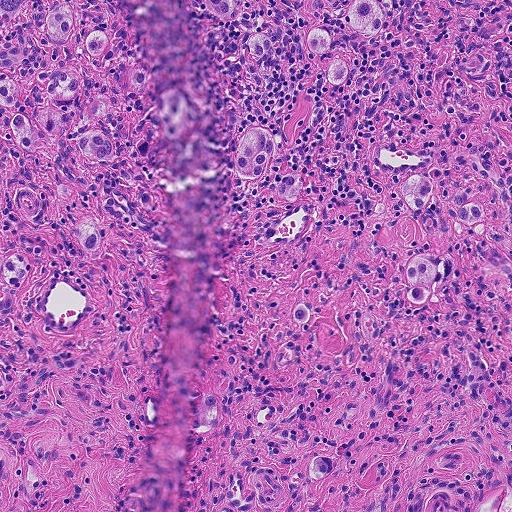
H&E-stained section of a sentinel lymph node (breast cancer), from a whole-slide image, viewed at about 10×: the field is about 0.46 mm across.
Question: Show where the tumour is in this image.
Answer: The eight largest tumour regions' boundaries, simplified and listed clockwise, largest first: region 1: (0, 0), (28, 0), (23, 23), (36, 46), (16, 77), (51, 63), (75, 66), (86, 88), (80, 100), (100, 96), (106, 108), (96, 128), (110, 136), (116, 160), (92, 161), (75, 142), (46, 132), (38, 155), (26, 153), (14, 146), (7, 122), (16, 112), (2, 108); region 2: (247, 126), (260, 128), (271, 133), (282, 157), (278, 170), (301, 174), (303, 186), (302, 199), (292, 206), (280, 200), (272, 190), (277, 179), (271, 174), (270, 161), (264, 173), (253, 180), (240, 177), (232, 167), (233, 154), (237, 140); region 3: (62, 0), (71, 0), (72, 5), (79, 16), (82, 28), (106, 31), (111, 37), (116, 50), (110, 60), (98, 60), (76, 47), (73, 35), (67, 42), (55, 42), (46, 32), (46, 19), (51, 7); region 4: (425, 253), (450, 257), (455, 270), (447, 280), (435, 277), (428, 301), (418, 309), (409, 300), (411, 286), (407, 282), (404, 270), (410, 258); region 5: (354, 0), (370, 0), (379, 4), (382, 16), (383, 29), (374, 37), (361, 34), (350, 27), (346, 15); region 6: (413, 172), (425, 174), (433, 184), (426, 209), (413, 211), (404, 203), (400, 191), (403, 181); region 7: (24, 252), (31, 258), (31, 272), (26, 283), (15, 289), (6, 282), (0, 270), (0, 260), (12, 254); region 8: (458, 188), (468, 197), (465, 202), (475, 199), (484, 208), (484, 220), (473, 226), (460, 222), (450, 214), (452, 199).
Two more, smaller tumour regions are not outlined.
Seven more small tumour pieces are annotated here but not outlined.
The annotated tumour makes up about 10% of the crop.

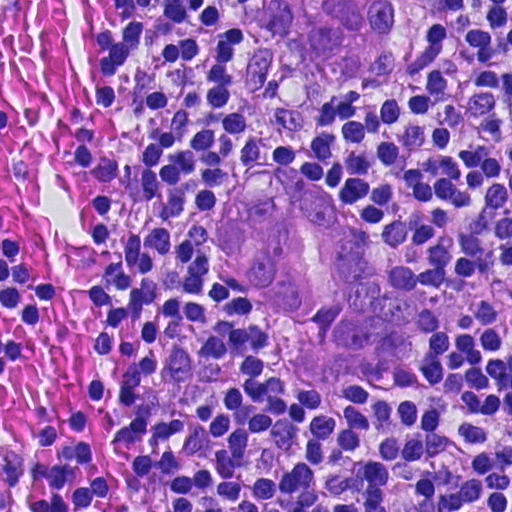
H&E-stained section of a sentinel lymph node (breast cancer), from a whole-slide image, viewed at about 40×: the field is about 0.12 mm across.
Question: Show where the tumour is in this image.
Answer: Two metastatic tumour regions, each outlined as a closed clockwise path in crop pixels (x, y), largest first: region 1: (234, 166), (286, 166), (330, 196), (387, 256), (430, 280), (425, 330), (396, 371), (353, 398), (304, 387), (249, 302), (211, 264), (210, 211); region 2: (263, 0), (398, 0), (402, 44), (384, 91), (288, 50), (262, 5).
About 15% of this field is tumour.

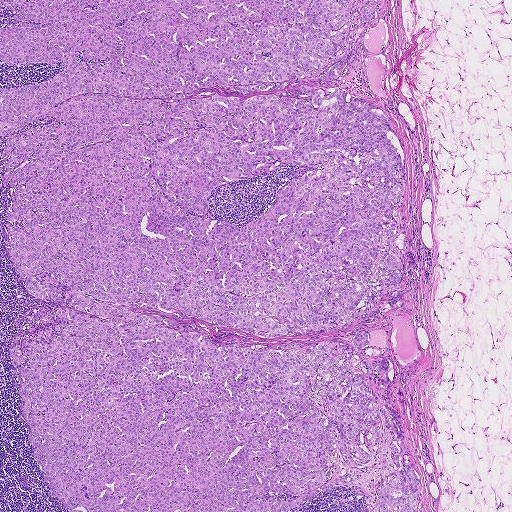
This is a crop of a whole-slide image: an H&E-stained breast-cancer sentinel lymph node section at roughly 2.5× magnification (the crop spans about 1.9 mm).
Question: Show where the tumour is in this image.
Answer: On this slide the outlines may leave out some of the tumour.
Metastatic tumour outline, simplified to 22 points and listed clockwise in crop pixels (x, y): (384, 0), (305, 84), (402, 145), (396, 288), (330, 332), (172, 319), (257, 351), (366, 331), (419, 511), (49, 494), (9, 346), (86, 313), (9, 259), (3, 149), (56, 119), (0, 135), (0, 88), (64, 66), (0, 60), (0, 28), (42, 23), (2, 12).
About 70% of the image area is annotated as tumour.

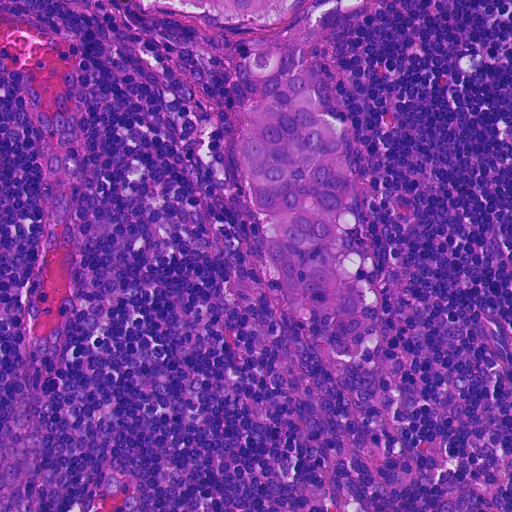
Lymph node section stained with H&E, from a whole-slide image of a breast-cancer sentinel node. Magnification about 20×, about 0.23 mm across the frame.
Question: Show where the tumour is in this image.
Answer: Two metastatic tumour regions, each outlined as a closed clockwise path in crop pixels (x, y), largest first: region 1: (297, 70), (316, 87), (342, 130), (354, 180), (325, 252), (338, 273), (360, 283), (363, 308), (356, 316), (332, 318), (287, 298), (248, 206), (249, 188), (237, 167), (234, 142), (242, 117), (270, 76); region 2: (140, 0), (301, 0), (294, 12), (277, 24), (234, 23), (214, 18), (170, 14).
About 10% of the image area is annotated as tumour.